H&E-stained section of a sentinel lymph node (breast cancer), from a whole-slide image, viewed at about 40×: the field is about 0.12 mm across.
Image:
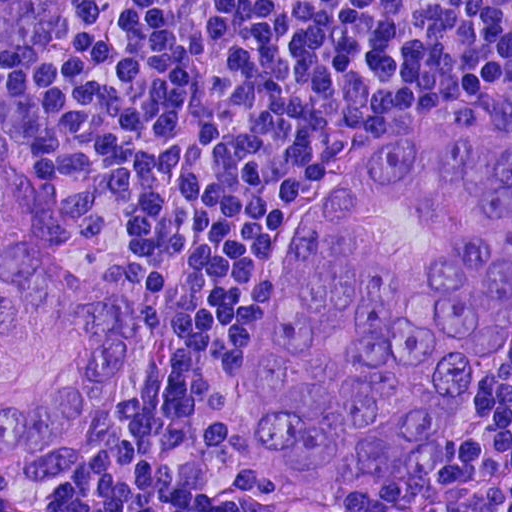
Question:
Where is the metastatic tumour in this field? Give each region's outline as (x, y) pixel points.
Answer:
Boundaries of three metastatic tumour regions, simplified and listed clockwise, largest first: region 1: (477, 115), (511, 130), (511, 355), (446, 465), (412, 490), (242, 502), (182, 495), (164, 457), (211, 420), (300, 221), (351, 150); region 2: (0, 121), (55, 233), (100, 251), (138, 280), (147, 327), (145, 373), (101, 457), (73, 495), (24, 503), (0, 488); region 3: (0, 0), (64, 0), (39, 46), (0, 56).
About 50% of this field is tumour.